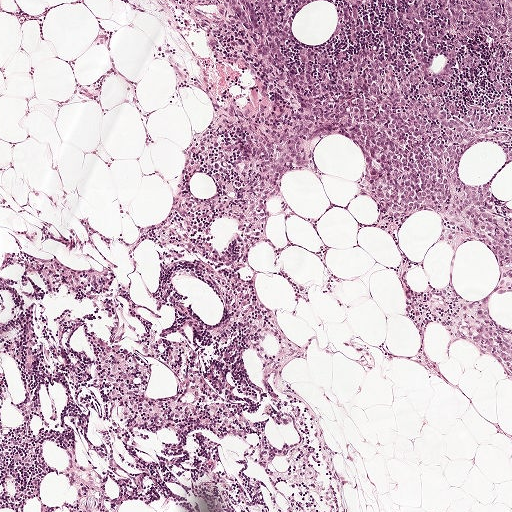
This is a crop of a whole-slide image: an H&E-stained breast-cancer sentinel lymph node section at roughly 5× magnification (the crop spans about 1 mm).
Metastatic tumour is annotated in this field.
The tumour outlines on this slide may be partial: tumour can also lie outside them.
Metastatic tumour outline, simplified to 22 points and listed clockwise in crop pixels (x, y): (205, 0), (511, 0), (511, 164), (482, 142), (457, 175), (511, 212), (511, 291), (488, 310), (511, 329), (511, 372), (454, 337), (496, 261), (436, 242), (433, 211), (389, 220), (354, 196), (351, 140), (316, 138), (307, 171), (210, 178), (227, 108), (270, 103).
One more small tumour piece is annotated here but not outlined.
The annotated tumour makes up about 20% of the crop.